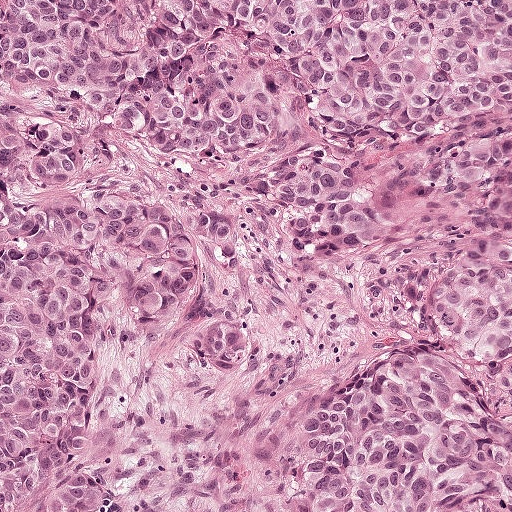
H&E-stained section of a sentinel lymph node (breast cancer), from a whole-slide image, viewed at about 10×: the field is about 0.5 mm across.
Metastatic tumour covers the whole field.
Over 95% of this field is tumour.